A 0.5-mm field of an H&E-stained sentinel lymph node from a breast-cancer patient (whole-slide image), shown at about 10×.
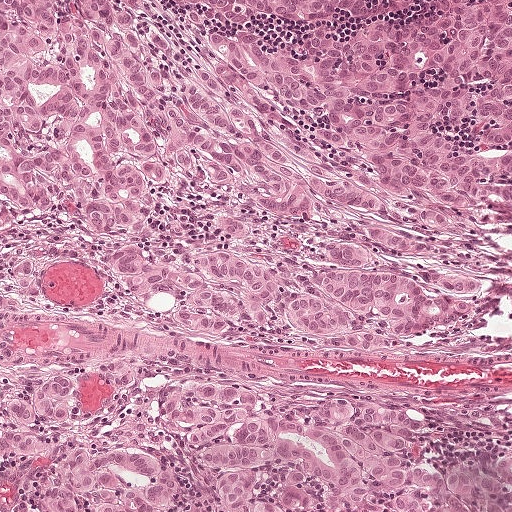
This field holds annotated metastatic tumour.
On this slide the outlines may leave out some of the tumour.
Tumour region outline (a closed clockwise path, crop pixels): (42, 4), (80, 18), (101, 45), (152, 126), (164, 182), (129, 226), (78, 231), (43, 208), (1, 225), (0, 10).
About 10% of the image area is annotated as tumour.